Lymph node section stained with H&E, from a whole-slide image of a breast-cancer sentinel node. Magnification about 5×, about 0.93 mm across the frame.
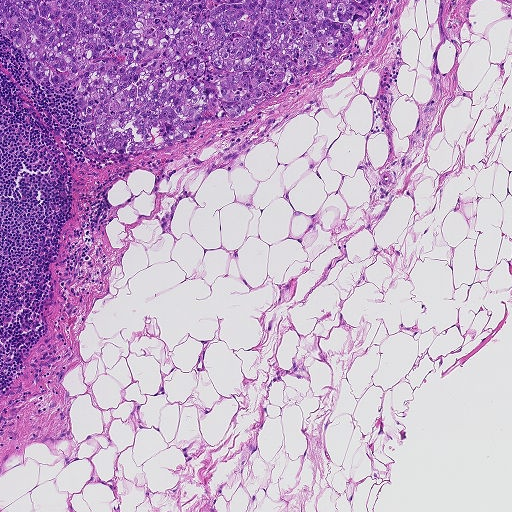
One metastatic tumour region; its boundary, reduced to 13 corners and listed clockwise: (0, 0), (379, 0), (348, 46), (301, 83), (237, 118), (203, 123), (191, 141), (155, 152), (96, 148), (77, 109), (79, 82), (42, 84), (2, 36).
The annotated tumour makes up about 15% of the crop.